H&E-stained section of a sentinel lymph node (breast cancer), from a whole-slide image, viewed at about 2.5×: the field is about 1.9 mm across.
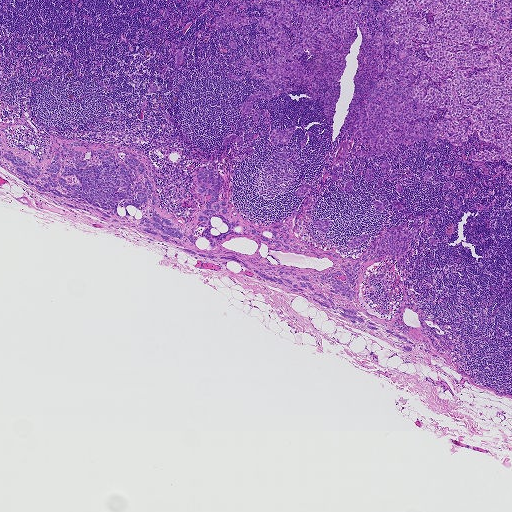
Question: Is there metastatic carcinoma in this field?
Answer: Yes.
Outlines of eight tumour regions, largest first (closed clockwise paths, crop pixels): region 1: (511, 0), (511, 165), (469, 159), (503, 149), (474, 130), (358, 157), (370, 144), (341, 131), (358, 25), (332, 125), (297, 90), (254, 102), (268, 112), (254, 123), (242, 103), (270, 87), (243, 59), (262, 74), (274, 56), (274, 38), (262, 39), (262, 53), (254, 40), (269, 1); region 2: (233, 0), (243, 0), (248, 3), (249, 6), (246, 8), (243, 8), (239, 4), (234, 4), (235, 7), (228, 14), (241, 12), (244, 13), (249, 19), (248, 25), (246, 24), (237, 28), (230, 23), (218, 28), (212, 27), (211, 24), (216, 16), (219, 15), (224, 7); region 3: (294, 126), (295, 129), (289, 142), (271, 144), (270, 140), (272, 131); region 4: (318, 219), (329, 220), (330, 223), (330, 226), (326, 233), (319, 233), (315, 228), (312, 225), (312, 222), (314, 220); region 5: (364, 233), (367, 233), (369, 236), (365, 242), (354, 248), (347, 246), (345, 243), (347, 240); region 6: (303, 183), (306, 183), (309, 185), (309, 188), (305, 194), (302, 196), (298, 197), (295, 195), (295, 191); region 7: (497, 166), (500, 166), (502, 167), (504, 169), (506, 170), (511, 170), (511, 181), (509, 181), (507, 179), (506, 176), (504, 174), (498, 173), (496, 172), (495, 169); region 8: (179, 49), (182, 51), (182, 63), (180, 65), (176, 65), (174, 61), (176, 51).
One more annotated tumour region covers about 5% of the frame and lies mostly in its top half.
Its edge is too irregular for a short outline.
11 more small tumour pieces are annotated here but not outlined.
About 20% of this field is tumour.